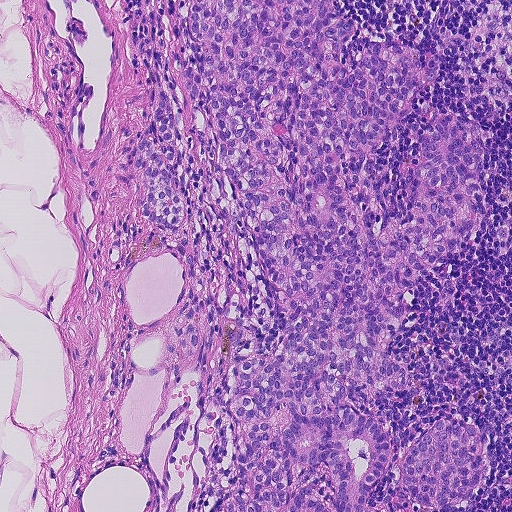
A 0.46-mm field of an H&E-stained sentinel lymph node from a breast-cancer patient (whole-slide image), shown at about 10×.
Metastatic tumour outline, simplified to 37 points and listed clockwise in crop pixels (x, y): (189, 0), (333, 0), (361, 25), (353, 42), (432, 52), (433, 84), (371, 156), (394, 226), (434, 105), (486, 126), (476, 218), (447, 268), (400, 295), (412, 384), (375, 408), (396, 456), (439, 418), (479, 428), (486, 481), (458, 506), (403, 506), (395, 462), (366, 506), (378, 511), (207, 511), (235, 458), (228, 383), (266, 344), (275, 289), (202, 117), (171, 119), (184, 226), (150, 224), (113, 168), (159, 80), (184, 107), (172, 51).
About 40% of the image area is annotated as tumour.